A 0.46-mm field of an H&E-stained sentinel lymph node from a breast-cancer patient (whole-slide image), shown at about 10×.
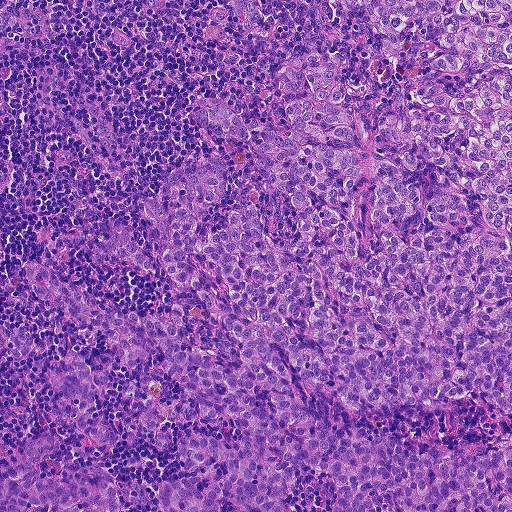
Question: Which parts of this field are metastatic tumour?
Answer: Tumour region outline (a closed clockwise path, crop pixels): (338, 0), (511, 0), (511, 511), (165, 511), (179, 442), (240, 429), (165, 377), (160, 451), (122, 387), (156, 359), (96, 390), (94, 414), (120, 439), (39, 469), (99, 467), (118, 511), (0, 511), (68, 403), (50, 361), (108, 352), (26, 260), (162, 310), (157, 265), (86, 252), (124, 220), (151, 255), (144, 199), (215, 154), (199, 234), (251, 204), (289, 239), (188, 104), (286, 134), (280, 73), (326, 50), (368, 139), (482, 70).
Tumour covers about 65% of the frame.